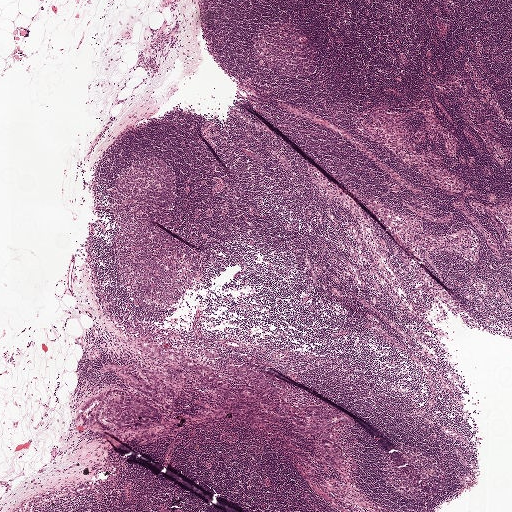
H&E-stained section of a sentinel lymph node (breast cancer), from a whole-slide image, viewed at about 2.5×: the field is about 2.0 mm across.
Question: Trace the edge of each tumour region in this crop, as (x, y) pixel points.
Answer: Boundaries of six metastatic tumour regions, simplified and listed clockwise, largest first: region 1: (115, 388), (128, 393), (156, 408), (161, 415), (160, 423), (141, 431), (124, 431), (105, 437), (83, 429), (77, 412), (86, 399), (104, 390); region 2: (248, 389), (266, 398), (287, 403), (296, 408), (314, 405), (333, 408), (348, 416), (354, 426), (338, 427), (334, 433), (334, 437), (343, 444), (350, 465), (341, 469), (331, 466), (324, 460), (320, 450), (321, 437), (300, 435), (288, 419), (246, 404), (237, 395), (237, 390); region 3: (129, 362), (138, 368), (157, 368), (164, 374), (165, 367), (175, 367), (180, 370), (183, 385), (179, 397), (169, 402), (171, 406), (169, 409), (164, 409), (147, 397), (126, 386), (113, 374), (99, 371), (100, 366), (106, 363); region 4: (141, 337), (185, 356), (201, 360), (220, 376), (225, 383), (224, 386), (216, 387), (202, 381), (180, 365), (160, 360), (137, 346), (137, 341); region 5: (244, 364), (283, 380), (289, 387), (288, 397), (283, 398), (270, 396), (248, 387), (230, 376), (227, 368), (228, 365); region 6: (206, 349), (210, 351), (211, 353), (213, 352), (216, 353), (219, 353), (219, 357), (211, 359), (208, 359), (205, 357), (203, 355), (203, 351).
Tumour covers about 5% of the frame.